This is a crop of a whole-slide image: an H&E-stained breast-cancer sentinel lymph node section at roughly 20× magnification (the crop spans about 0.25 mm).
Image:
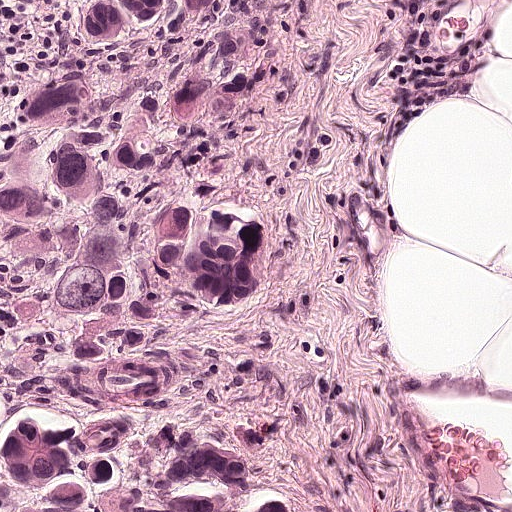
Question:
Where is the metastatic tumour in this field? Give each region's outline as (x, y) pixel points.
Answer:
The outlined metastatic tumour's edge, as a closed clockwise path of 11 points: (0, 0), (294, 0), (231, 151), (236, 175), (281, 222), (283, 280), (242, 318), (152, 346), (140, 375), (312, 510), (0, 511).
About 45% of this field is tumour.